H&E-stained section of a sentinel lymph node (breast cancer), from a whole-slide image, viewed at about 10×: the field is about 0.5 mm across.
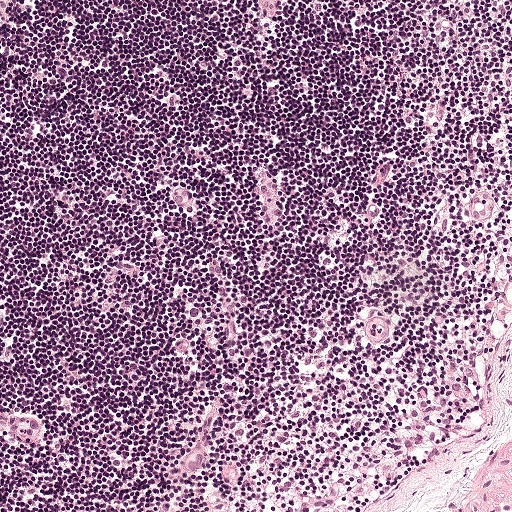
Question: Does this lymph node field contain metastatic tumour?
Answer: No: no metastatic tumour is outlined anywhere in this field.